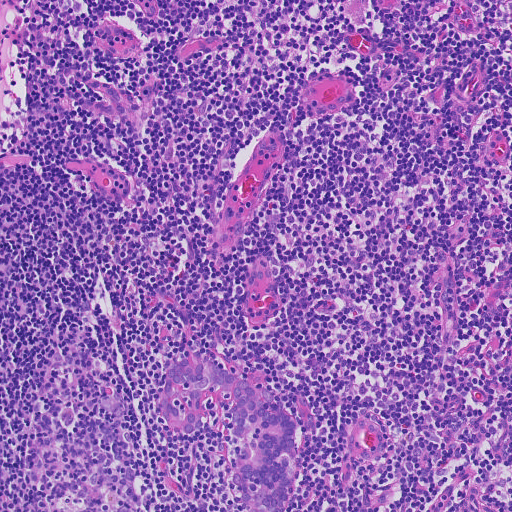
H&E-stained section of a sentinel lymph node (breast cancer), from a whole-slide image, viewed at about 10×: the field is about 0.46 mm across.
The outlined metastatic tumour's edge, as a closed clockwise path of 21 points: (197, 351), (265, 389), (297, 421), (298, 467), (285, 510), (248, 511), (240, 488), (231, 482), (236, 456), (243, 443), (230, 430), (234, 424), (230, 390), (214, 385), (206, 390), (202, 408), (206, 423), (186, 435), (166, 424), (158, 411), (171, 366).
The annotated tumour makes up about 5% of the crop.